Question: 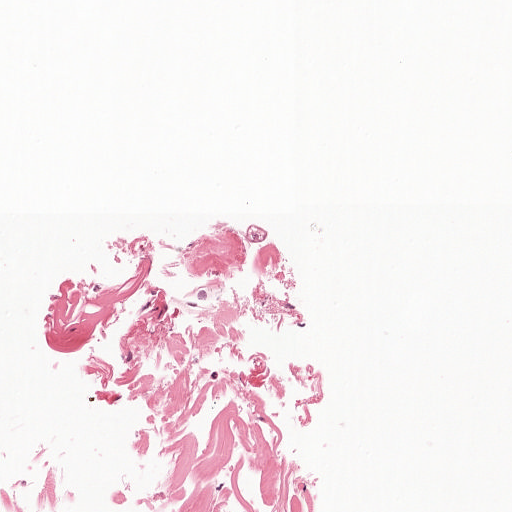
At roughly what magnification is this field shown?

Choices:
 (A) about 2.5×
 (B) about 5×
 (C) about 10×
 (D) about 40×
 (E) about 20×

Answer: (C) about 10×
This is a crop of a whole-slide image: an H&E-stained breast-cancer sentinel lymph node section at roughly 10× magnification (the crop spans about 0.5 mm).
Metastatic tumour outline, simplified to 9 points and listed clockwise in crop pixels (x, y): (202, 286), (220, 287), (221, 290), (217, 301), (209, 302), (192, 298), (180, 298), (184, 293), (196, 287).
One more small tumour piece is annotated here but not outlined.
Tumour covers under 5% of the frame.
Question: 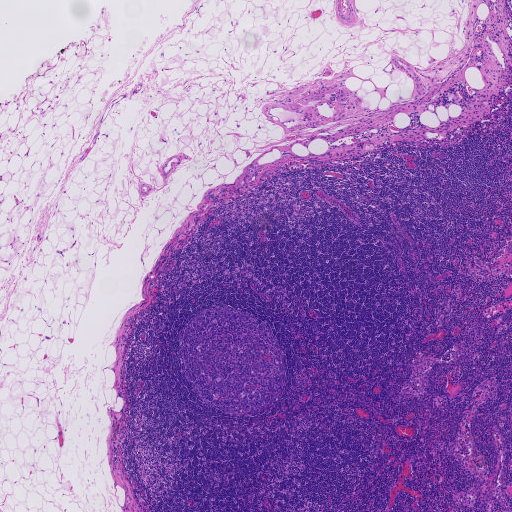
At roughly what magnification is this field shown?

Choices:
 (A) about 10×
 (B) about 5×
 (C) about 40×
 (D) about 20×
 (E) about 2.5×

Answer: (E) about 2.5×
This is a crop of a whole-slide image: an H&E-stained breast-cancer sentinel lymph node section at roughly 2.5× magnification (the crop spans about 1.9 mm).
Metastatic tumour outline, simplified to 10 points and listed clockwise in crop pixels (x, y): (259, 165), (265, 166), (262, 172), (256, 174), (252, 181), (246, 182), (243, 182), (242, 178), (245, 172), (245, 169).
The annotated tumour makes up under 5% of the crop.
Question: 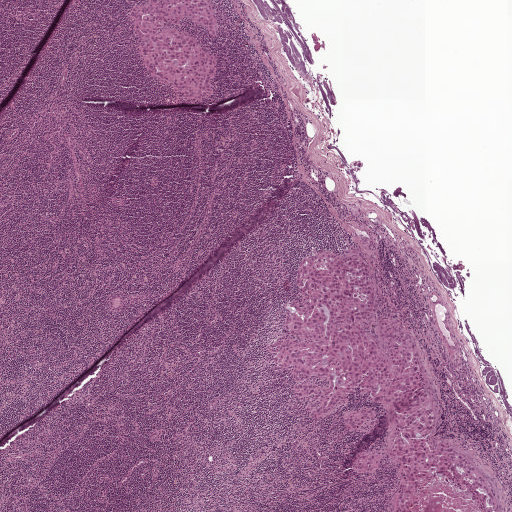
At roughly what magnification is this field shown?

Choices:
 (A) about 20×
 (B) about 5×
 (C) about 2.5×
 (D) about 10×
 (E) about 40×

Answer: (C) about 2.5×
H&E-stained section of a sentinel lymph node (breast cancer), from a whole-slide image, viewed at about 2.5×: the field is about 2.0 mm across.
Outlines of two tumour regions, largest first (closed clockwise paths, crop pixels): region 1: (356, 248), (370, 257), (380, 311), (411, 323), (438, 422), (428, 444), (434, 451), (456, 441), (470, 451), (496, 488), (500, 511), (391, 511), (398, 486), (393, 461), (386, 456), (364, 475), (351, 466), (360, 452), (384, 444), (392, 420), (383, 406), (360, 428), (344, 427), (346, 411), (377, 404), (357, 389), (341, 410), (310, 422), (319, 401), (293, 396), (293, 379), (270, 369), (299, 285), (300, 260), (324, 250); region 2: (210, 0), (216, 13), (216, 39), (205, 27), (193, 24), (188, 17), (181, 19), (179, 28), (212, 54), (216, 70), (211, 95), (204, 99), (186, 99), (149, 77), (138, 54), (138, 45), (145, 40), (135, 38), (129, 22), (131, 13), (144, 2).
About 15% of the image area is annotated as tumour.
Question: 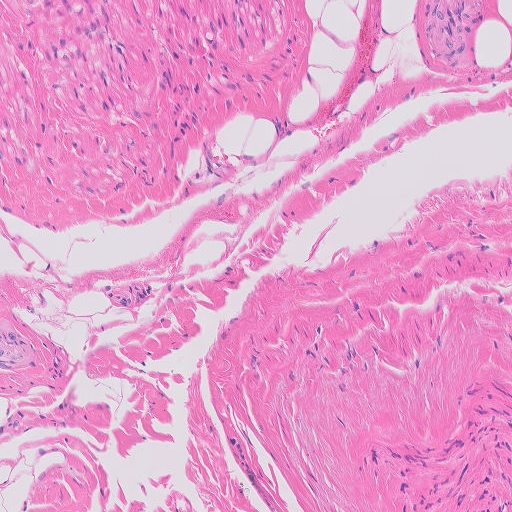
At roughly what magnification is this field shown?

Choices:
 (A) about 5×
 (B) about 2.5×
 (C) about 40×
 (D) about 10×
 (E) about 20×

Answer: (D) about 10×
Lymph node section stained with H&E, from a whole-slide image of a breast-cancer sentinel node. Magnification about 10×, about 0.51 mm across the frame.